Image:
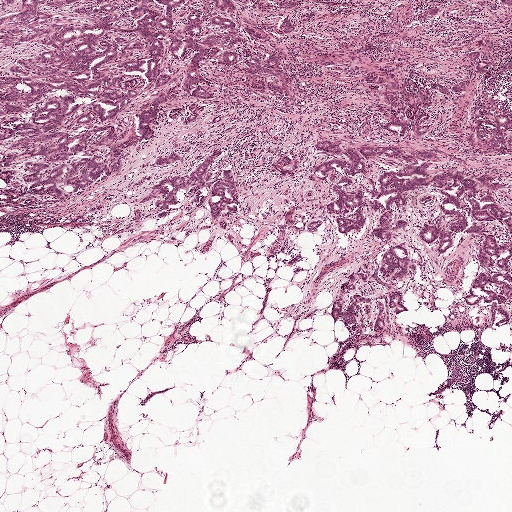
Lymph node section stained with H&E, from a whole-slide image of a breast-cancer sentinel node. Magnification about 2.5×, about 2.0 mm across the frame.
Question:
Where is the metastatic tumour in this field? Give each region's outline as (x, y) pixel points.
Answer:
The eight largest tumour regions' boundaries, simplified and listed clockwise, largest first: region 1: (0, 0), (327, 0), (296, 42), (296, 108), (251, 96), (196, 134), (166, 119), (161, 139), (131, 153), (122, 174), (56, 210), (16, 207), (0, 174); region 2: (328, 138), (339, 147), (358, 152), (358, 146), (364, 145), (389, 143), (408, 152), (429, 151), (434, 155), (435, 166), (427, 172), (425, 186), (403, 195), (399, 209), (389, 207), (391, 219), (403, 219), (406, 225), (385, 242), (369, 232), (376, 218), (370, 208), (377, 195), (375, 179), (378, 174), (407, 165), (361, 156), (363, 173), (352, 176), (332, 164), (327, 176), (317, 175), (313, 167), (319, 163), (350, 160), (343, 155), (319, 152), (312, 147), (314, 141); region 3: (441, 170), (477, 176), (492, 172), (504, 185), (504, 189), (490, 194), (511, 217), (511, 236), (493, 220), (472, 220), (464, 211), (466, 228), (455, 234), (453, 249), (438, 253), (421, 241), (419, 229), (425, 222), (446, 231), (455, 221), (441, 211), (443, 196), (430, 186), (432, 176); region 4: (473, 224), (486, 228), (502, 243), (511, 242), (508, 271), (511, 277), (511, 300), (508, 299), (501, 304), (511, 318), (498, 328), (490, 324), (490, 304), (480, 300), (476, 307), (471, 308), (461, 300), (473, 277), (484, 272), (477, 264), (478, 253), (482, 248), (482, 239), (465, 231); region 5: (373, 68), (394, 81), (408, 77), (425, 82), (437, 81), (449, 84), (461, 80), (463, 82), (463, 91), (456, 93), (449, 92), (443, 94), (428, 87), (430, 103), (424, 109), (428, 116), (417, 122), (421, 125), (428, 123), (425, 133), (421, 136), (411, 134), (412, 119), (416, 107), (409, 105), (404, 106), (403, 109), (408, 127), (404, 134), (398, 136), (381, 128), (392, 114), (391, 106), (375, 88), (360, 79), (361, 73); region 6: (481, 94), (489, 95), (496, 100), (500, 110), (511, 115), (511, 146), (507, 147), (502, 158), (494, 160), (477, 156), (467, 144), (472, 101); region 7: (216, 149), (221, 150), (207, 169), (213, 173), (209, 181), (200, 182), (177, 189), (176, 196), (178, 205), (166, 206), (167, 216), (160, 219), (156, 217), (157, 209), (155, 205), (156, 203), (163, 200), (162, 197), (151, 188), (163, 177), (186, 175), (212, 152); region 8: (341, 176), (350, 178), (353, 182), (342, 189), (346, 193), (355, 190), (361, 189), (362, 191), (362, 210), (364, 223), (364, 226), (360, 229), (352, 230), (345, 232), (338, 232), (335, 224), (335, 216), (352, 219), (356, 206), (337, 214), (331, 214), (326, 210), (328, 204), (336, 197), (337, 194), (333, 188).
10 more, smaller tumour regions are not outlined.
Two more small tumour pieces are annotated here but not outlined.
The annotated tumour makes up about 25% of the crop.